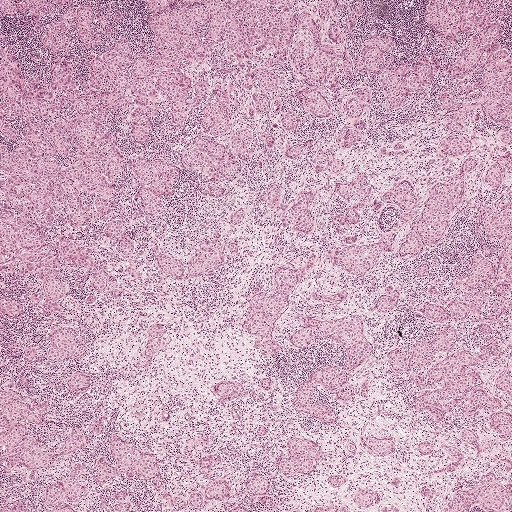
H&E-stained section of a sentinel lymph node (breast cancer), from a whole-slide image, viewed at about 2.5×: the field is about 2.0 mm across.
This field holds annotated metastatic tumour.
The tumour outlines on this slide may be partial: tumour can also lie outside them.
Metastatic tumour covers the whole field.
The annotated tumour makes up over 95% of the crop.